Question: 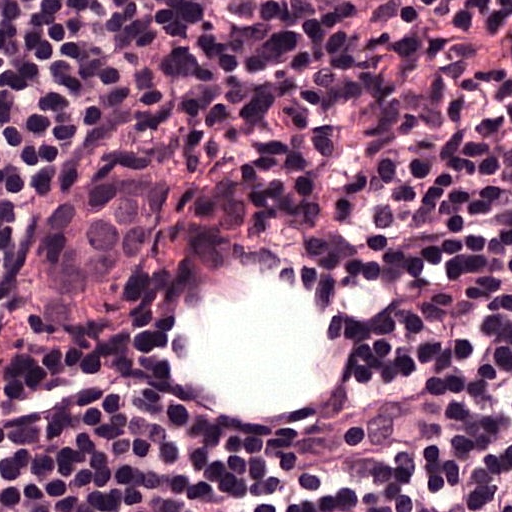
A 0.12-mm field of an H&E-stained sentinel lymph node from a breast-cancer patient (whole-slide image), shown at about 40×.
About how much of this crop is taken up by metastatic carcinoma?

Choices:
 (A) about 10% to 20%
 (B) about 5% or less
 (C) about 50% or more
 (D) about 25% to 45%
 (E) none: no tumour is outlined

Answer: (B) about 5% or less
Metastatic tumour outline, simplified to 10 points and listed clockwise in crop pixels (x, y): (86, 191), (145, 191), (158, 218), (155, 289), (121, 321), (93, 333), (64, 333), (43, 321), (48, 250), (79, 193).
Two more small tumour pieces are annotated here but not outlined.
About 5% of the field is tumour.